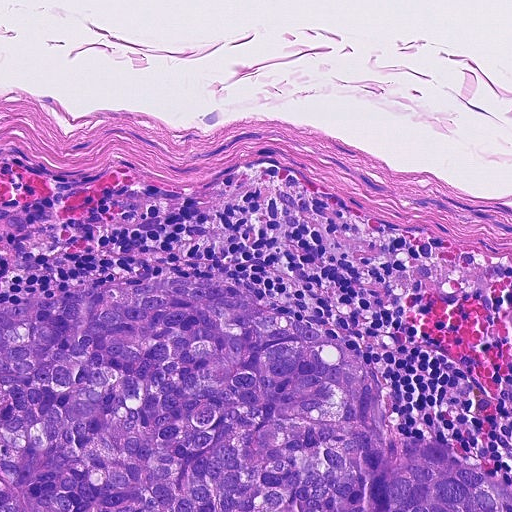
A 0.23-mm field of an H&E-stained sentinel lymph node from a breast-cancer patient (whole-slide image), shown at about 20×.
Question: Describe where the metastatic carcinoma lies in this crop.
Answer: One metastatic tumour region; its boundary, reduced to 10 corners and listed clockwise: (149, 280), (216, 281), (354, 348), (378, 374), (399, 438), (432, 442), (511, 488), (511, 511), (0, 511), (0, 307).
The annotated tumour makes up about 35% of the crop.